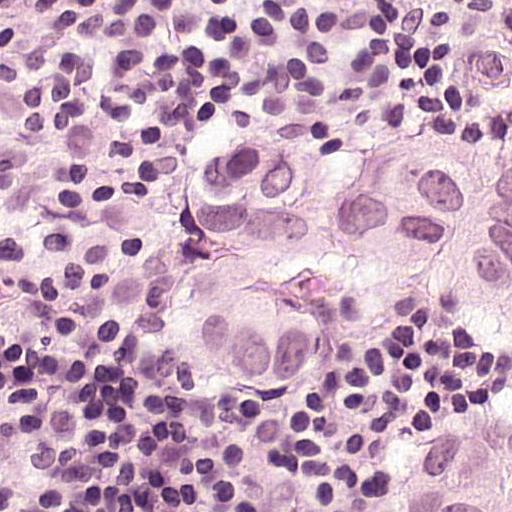
A 0.12-mm field of an H&E-stained sentinel lymph node from a breast-cancer patient (whole-slide image), shown at about 40×.
One metastatic tumour region; its boundary, reduced to 18 corners and listed clockwise: (208, 108), (508, 140), (511, 511), (377, 511), (420, 433), (499, 377), (489, 330), (455, 305), (386, 293), (345, 330), (320, 380), (280, 408), (208, 399), (167, 365), (145, 312), (145, 277), (167, 249), (161, 190).
About 35% of this field is tumour.